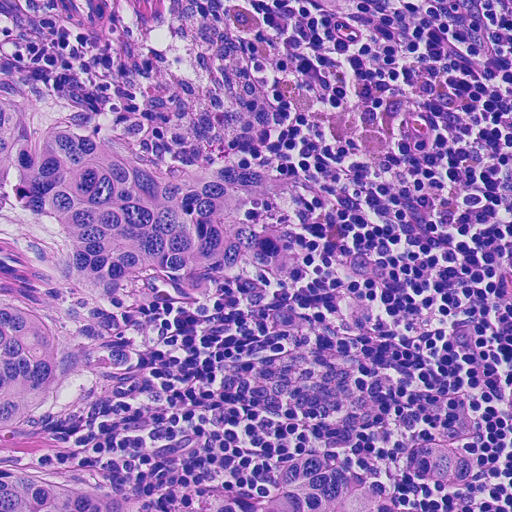
A 0.23-mm field of an H&E-stained sentinel lymph node from a breast-cancer patient (whole-slide image), shown at about 20×.
Three metastatic tumour regions, each outlined as a closed clockwise path in crop pixels (x, y), largest first: region 1: (0, 87), (45, 109), (80, 102), (146, 164), (180, 166), (248, 151), (278, 169), (261, 197), (232, 212), (267, 220), (291, 243), (272, 272), (164, 270), (100, 300), (71, 278), (62, 244), (40, 215), (0, 204); region 2: (0, 298), (46, 298), (77, 314), (84, 347), (77, 380), (22, 424), (8, 458), (141, 501), (211, 484), (247, 487), (312, 456), (380, 481), (403, 508), (0, 511); region 3: (312, 0), (393, 0), (380, 14), (356, 17), (331, 12).
About 20% of the image area is annotated as tumour.